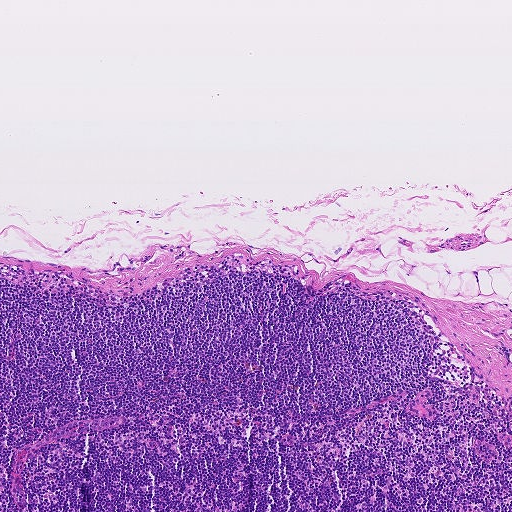
Lymph node section stained with H&E, from a whole-slide image of a breast-cancer sentinel node. Magnification about 5×, about 0.93 mm across the frame.
Question: Is there metastatic carcinoma in this field?
Answer: No: no metastatic tumour is outlined anywhere in this field.